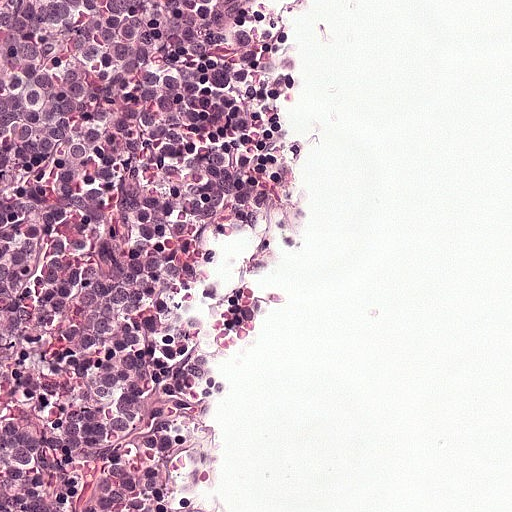
A 0.25-mm field of an H&E-stained sentinel lymph node from a breast-cancer patient (whole-slide image), shown at about 20×.
Metastatic tumour is annotated in this field.
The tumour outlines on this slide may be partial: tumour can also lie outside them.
Metastatic tumour outline, simplified to 6 points and listed clockwise in crop pixels (x, y): (0, 0), (359, 0), (318, 126), (274, 368), (218, 508), (0, 511).
The annotated tumour makes up about 55% of the crop.